Question: 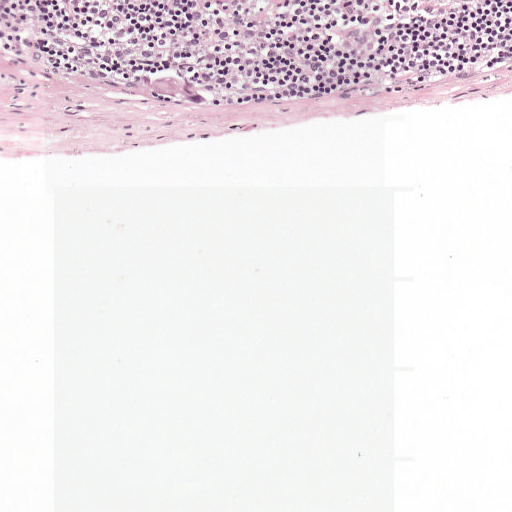
This is a crop of a whole-slide image: an H&E-stained breast-cancer sentinel lymph node section at roughly 10× magnification (the crop spans about 0.5 mm).
About how much of this crop is taken up by metastatic carcinoma?

Choices:
 (A) about 50% or more
 (B) about 25% to 45%
 (C) about 10% to 20%
 (D) about 5% or less
 (E) none: no tumour is outlined

Answer: (D) about 5% or less
Under 5% of the field is tumour.
Tumour region outline (a closed clockwise path, crop pixels): (142, 73), (150, 75), (151, 82), (160, 78), (173, 77), (186, 79), (197, 86), (205, 96), (204, 104), (188, 102), (154, 91), (140, 84).